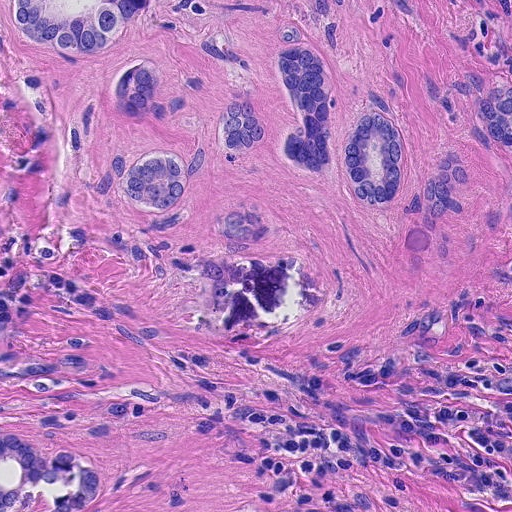
This is a crop of a whole-slide image: an H&E-stained breast-cancer sentinel lymph node section at roughly 20× magnification (the crop spans about 0.23 mm).
Three metastatic tumour regions, each outlined as a closed clockwise path in crop pixels (x, y), largest first: region 1: (0, 0), (511, 0), (511, 230), (498, 215), (469, 236), (396, 246), (328, 217), (343, 290), (319, 320), (248, 335), (176, 320), (150, 295), (104, 194), (101, 74), (26, 51), (0, 29); region 2: (0, 428), (10, 428), (46, 446), (66, 447), (102, 468), (104, 489), (91, 504), (79, 511), (0, 511); region 3: (26, 268), (29, 288), (16, 306), (12, 326), (19, 346), (38, 352), (82, 352), (101, 359), (70, 374), (26, 382), (6, 394), (4, 414), (0, 415), (0, 278).
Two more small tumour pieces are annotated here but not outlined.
The annotated tumour makes up about 50% of the crop.